Question: 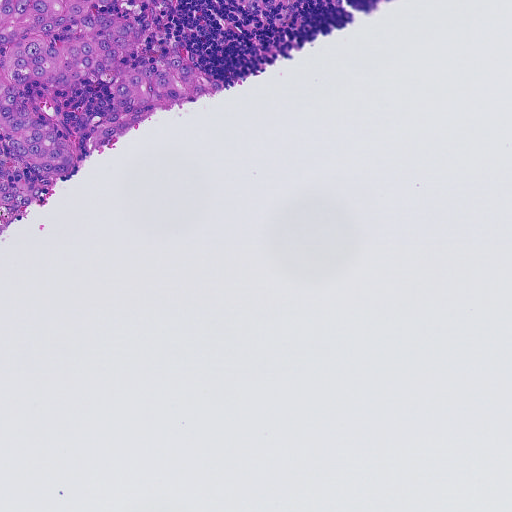
A 0.46-mm field of an H&E-stained sentinel lymph node from a breast-cancer patient (whole-slide image), shown at about 10×.
Estimate the proportion of this field that is metastatic tumour.

Choices:
 (A) none: no tumour is outlined
 (B) about 10% to 20%
 (C) about 50% or more
 (D) about 25% to 45%
 (E) about 5% or less

Answer: (B) about 10% to 20%
About 10% of the field is tumour.
Boundaries of two metastatic tumour regions, simplified and listed clockwise, largest first: region 1: (0, 0), (173, 0), (140, 51), (149, 63), (177, 52), (225, 81), (217, 94), (173, 106), (109, 146), (94, 149), (87, 137), (109, 111), (112, 97), (105, 84), (90, 80), (64, 95), (36, 82), (22, 87), (79, 159), (63, 181), (34, 175), (10, 156), (2, 141); region 2: (0, 177), (23, 184), (32, 198), (24, 210), (0, 234).
Question: 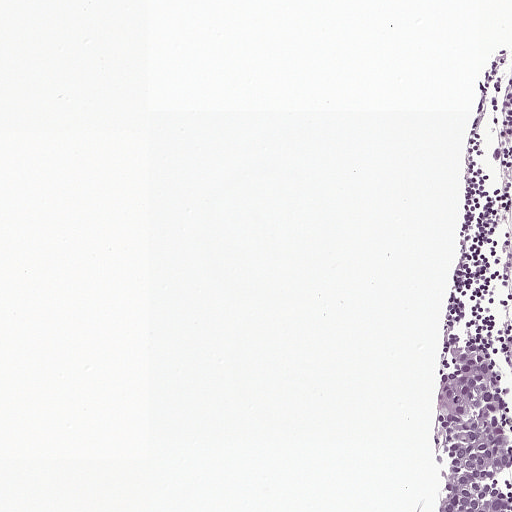
Lymph node section stained with H&E, from a whole-slide image of a breast-cancer sentinel node. Magnification about 10×, about 0.5 mm across the frame.
Estimate the proportion of this field that is metastatic tumour.

Choices:
 (A) none: no tumour is outlined
 (B) about 50% or more
 (C) about 5% or less
 (D) about 25% to 45%
 (E) about 10% to 20%

Answer: (C) about 5% or less
About 5% of the field is tumour.
Metastatic tumour outline, simplified to 14 points and listed clockwise in crop pixels (x, y): (467, 338), (488, 349), (500, 373), (506, 420), (511, 433), (511, 460), (496, 472), (511, 511), (433, 511), (443, 470), (432, 403), (434, 382), (453, 371), (450, 350).
Question: 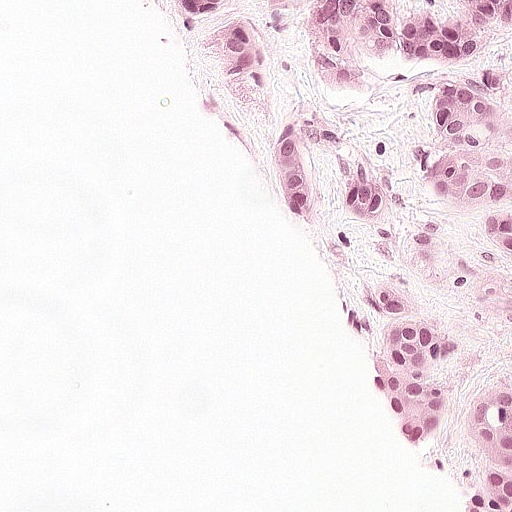
A 0.25-mm field of an H&E-stained sentinel lymph node from a breast-cancer patient (whole-slide image), shown at about 20×.
Estimate the proportion of this field that is metastatic tumour.

Choices:
 (A) about 10% to 20%
 (B) about 5% or less
 (C) about 50% or more
 (D) none: no tumour is outlined
 (E) about 25% to 45%

Answer: (E) about 25% to 45%
About 40% of the field is tumour.
One metastatic tumour region; its boundary, reduced to 5 corners and listed clockwise: (156, 0), (511, 0), (511, 511), (446, 510), (369, 318).
Question: 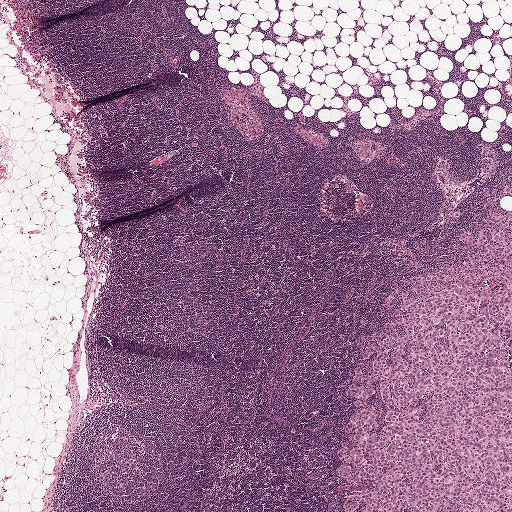
H&E-stained section of a sentinel lymph node (breast cancer), from a whole-slide image, viewed at about 2.5×: the field is about 2.0 mm across.
Estimate the proportion of this field that is metastatic tumour.

Choices:
 (A) none: no tumour is outlined
 (B) about 25% to 45%
 (C) about 10% to 20%
 (D) about 50% or more
 (E) about 5% or less

Answer: (C) about 10% to 20%
The outlined metastatic tumour's edge, as a closed clockwise path of 16 points: (511, 183), (511, 511), (343, 511), (336, 454), (351, 406), (344, 387), (365, 342), (389, 319), (391, 309), (383, 307), (390, 285), (460, 259), (465, 244), (457, 232), (485, 212), (482, 191).
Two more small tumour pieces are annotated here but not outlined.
About 15% of the field is tumour.